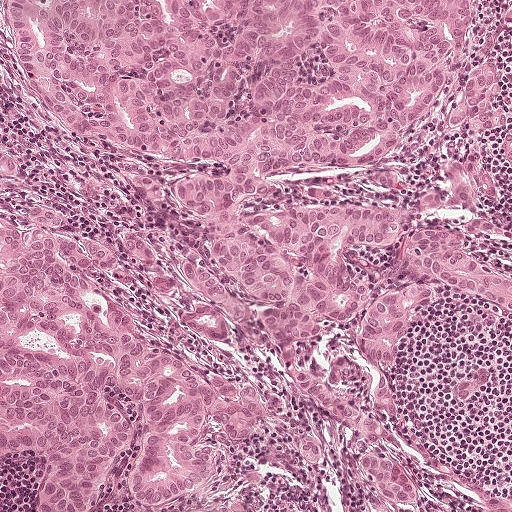
H&E-stained section of a sentinel lymph node (breast cancer), from a whole-slide image, viewed at about 10×: the field is about 0.5 mm across.
This field holds annotated metastatic tumour.
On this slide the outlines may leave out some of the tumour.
Tumour region outline (a closed clockwise path, crop pixels): (24, 203), (109, 236), (120, 266), (103, 293), (148, 342), (248, 382), (263, 402), (241, 444), (206, 420), (213, 458), (173, 502), (126, 496), (144, 411), (112, 388), (110, 399), (134, 434), (86, 511), (36, 511), (48, 464), (31, 447), (1, 461), (0, 214).
About 20% of the image area is annotated as tumour.